This is a crop of a whole-slide image: an H&E-stained breast-cancer sentinel lymph node section at roughly 20× magnification (the crop spans about 0.23 mm).
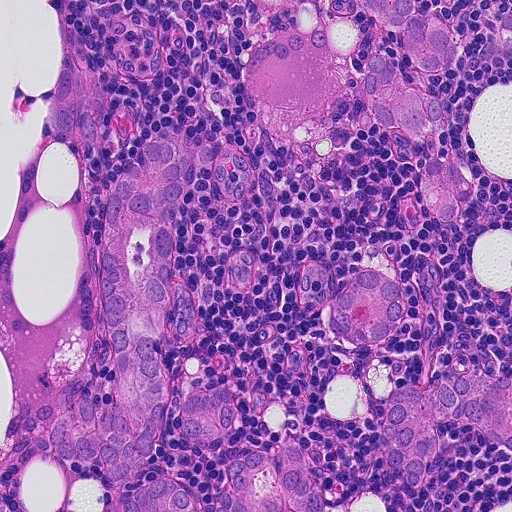
Outlines of five tumour regions, largest first (closed clockwise paths, crop pixels): region 1: (174, 124), (191, 141), (194, 182), (179, 243), (186, 320), (159, 361), (172, 408), (194, 392), (235, 389), (240, 429), (226, 444), (204, 447), (171, 424), (144, 483), (167, 477), (186, 483), (197, 502), (217, 504), (232, 464), (288, 440), (317, 471), (325, 511), (130, 511), (130, 496), (114, 480), (74, 468), (40, 444), (38, 424), (84, 383), (102, 392), (108, 412), (118, 382), (97, 280), (105, 218), (155, 130); region 2: (337, 0), (425, 0), (468, 48), (462, 69), (442, 76), (422, 72), (396, 49), (441, 94), (448, 115), (436, 157), (467, 182), (470, 204), (458, 218), (436, 220), (420, 207), (418, 166), (410, 146), (376, 126), (364, 108), (361, 68), (372, 29); region 3: (511, 363), (511, 452), (453, 422), (436, 431), (437, 473), (422, 486), (400, 485), (384, 472), (376, 452), (376, 431), (380, 409), (391, 392), (459, 372), (500, 371); region 4: (352, 270), (372, 270), (391, 276), (400, 295), (400, 315), (390, 334), (373, 346), (352, 344), (334, 332), (327, 313), (331, 292), (344, 275); region 5: (62, 54), (70, 66), (90, 74), (105, 112), (103, 132), (87, 144), (67, 144), (48, 134), (44, 114).
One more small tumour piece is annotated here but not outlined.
Tumour covers about 25% of the frame.